Question: 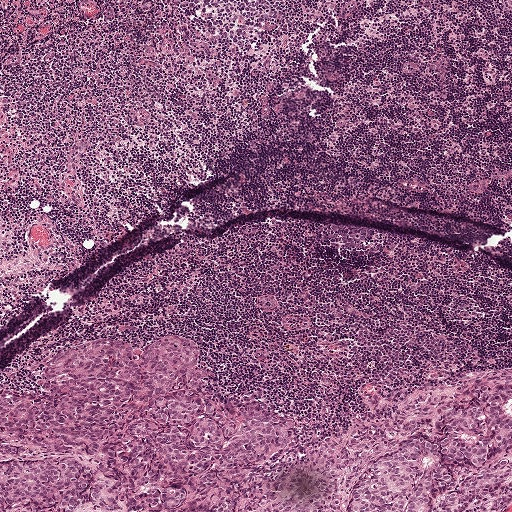
This is a crop of a whole-slide image: an H&E-stained breast-cancer sentinel lymph node section at roughly 5× magnification (the crop spans about 1 mm).
Estimate the proportion of this field that is metastatic tumour.

Choices:
 (A) about 5% or less
 (B) about 50% or more
 (C) none: no tumour is outlined
 (D) about 10% to 20%
 (E) about 25% to 45%

Answer: (E) about 25% to 45%
About 25% of the field is tumour.
Tumour region outline (a closed clockwise path, crop pixels): (163, 335), (190, 339), (224, 390), (295, 424), (264, 462), (264, 477), (282, 475), (331, 437), (416, 418), (433, 425), (473, 388), (511, 383), (511, 502), (505, 511), (0, 511), (0, 456), (38, 449), (0, 436), (0, 395), (36, 392), (45, 360), (76, 345), (141, 347).